Question: 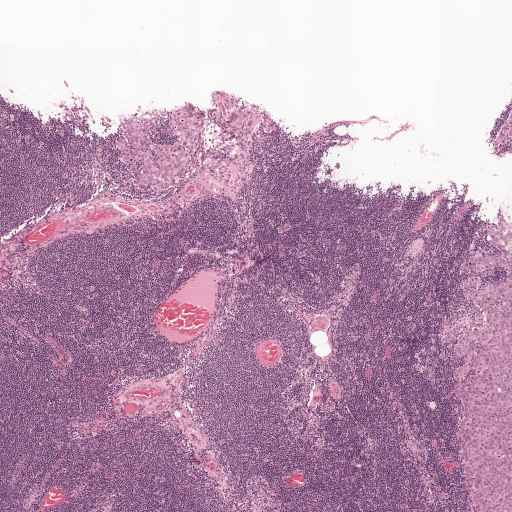
At roughly what magnification is this field shown?

Choices:
 (A) about 40×
 (B) about 5×
 (C) about 20×
 (D) about 10×
 (E) about 2.5×

Answer: (E) about 2.5×
This is a crop of a whole-slide image: an H&E-stained breast-cancer sentinel lymph node section at roughly 2.5× magnification (the crop spans about 2.0 mm).
Five metastatic tumour regions, each outlined as a closed clockwise path in crop pixels (x, y), largest first: region 1: (500, 202), (509, 204), (511, 511), (466, 511), (466, 489), (452, 444), (457, 408), (451, 372), (463, 360), (449, 354), (435, 370), (432, 385), (426, 379), (427, 367), (439, 360), (444, 335), (478, 323), (480, 314), (458, 285), (458, 268), (478, 246), (496, 251), (485, 238), (486, 229); region 2: (184, 102), (194, 102), (202, 108), (204, 127), (186, 174), (181, 183), (163, 192), (154, 195), (144, 194), (137, 187), (125, 172), (115, 144), (120, 124), (135, 112); region 3: (229, 144), (234, 146), (234, 152), (231, 157), (225, 159), (221, 164), (231, 171), (235, 182), (220, 193), (214, 193), (206, 181), (209, 166), (206, 162), (206, 149), (211, 146); region 4: (243, 104), (246, 109), (246, 127), (245, 132), (239, 132), (234, 130), (231, 124), (232, 118), (234, 113); region 5: (266, 114), (271, 116), (272, 120), (272, 130), (269, 133), (265, 131), (262, 127), (263, 118).
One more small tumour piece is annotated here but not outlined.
The annotated tumour makes up about 10% of the crop.